A 0.46-mm field of an H&E-stained sentinel lymph node from a breast-cancer patient (whole-slide image), shown at about 10×.
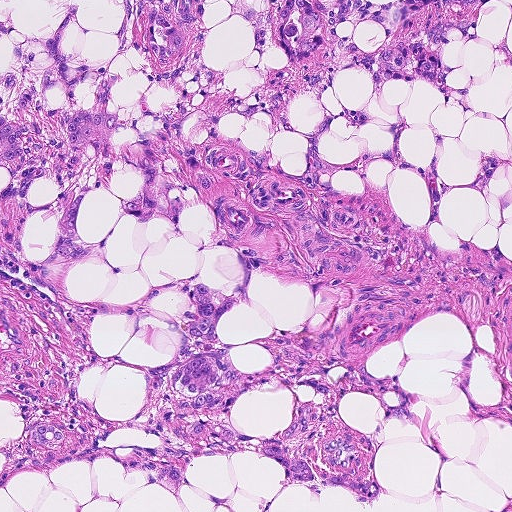
Tumour region outline (a closed clockwise path, crop pixels): (0, 0), (495, 0), (444, 55), (471, 95), (354, 68), (297, 132), (218, 128), (289, 176), (342, 109), (340, 164), (401, 116), (445, 182), (511, 159), (445, 223), (381, 162), (316, 192), (210, 146), (178, 234), (128, 173), (76, 226), (122, 268), (72, 300), (242, 302), (230, 425), (375, 502), (244, 455), (177, 497), (106, 458), (0, 476), (8, 402), (129, 422), (179, 343), (0, 290).
About 40% of this field is tumour.